A 0.23-mm field of an H&E-stained sentinel lymph node from a breast-cancer patient (whole-slide image), shown at about 20×.
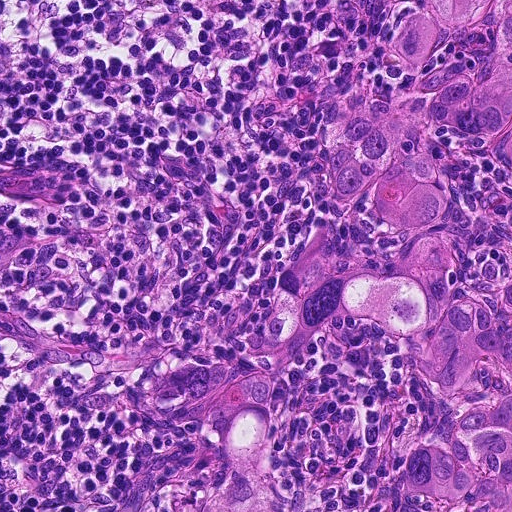
This field holds annotated metastatic tumour.
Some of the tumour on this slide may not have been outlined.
Outlines of three tumour regions, largest first (closed clockwise paths, crop pixels): region 1: (365, 98), (404, 108), (430, 138), (453, 291), (492, 306), (511, 283), (511, 511), (419, 508), (389, 483), (402, 445), (438, 442), (446, 402), (402, 336), (325, 324), (263, 353), (274, 284), (316, 224), (380, 266), (413, 241), (378, 224), (368, 181), (334, 201), (323, 162); region 2: (511, 0), (511, 158), (441, 120), (411, 94), (396, 58), (404, 18), (417, 3); region 3: (273, 411), (271, 462), (300, 486), (289, 511), (161, 511), (151, 490), (188, 477), (224, 490), (234, 412).
The annotated tumour makes up about 25% of the crop.